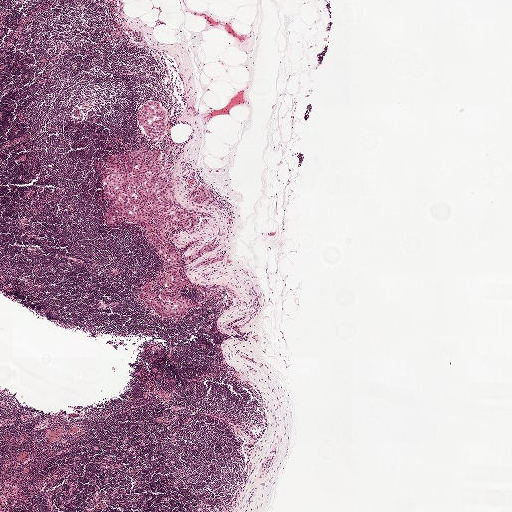
A 2.0-mm field of an H&E-stained sentinel lymph node from a breast-cancer patient (whole-slide image), shown at about 2.5×.
Outlines of four tumour regions, largest first (closed clockwise paths, crop pixels): region 1: (140, 149), (155, 151), (174, 182), (175, 203), (197, 219), (192, 227), (169, 229), (185, 280), (179, 293), (194, 304), (181, 318), (169, 320), (138, 301), (142, 287), (163, 270), (139, 228), (103, 225), (110, 203), (101, 180); region 2: (153, 101), (161, 105), (164, 110), (167, 121), (161, 138), (149, 139), (140, 128), (136, 113), (143, 103); region 3: (200, 186), (204, 188), (209, 194), (209, 197), (207, 201), (196, 204), (191, 202), (189, 196), (192, 190); region 4: (214, 239), (218, 246), (204, 257), (196, 257), (195, 254), (197, 249), (207, 242).
About 5% of the image area is annotated as tumour.